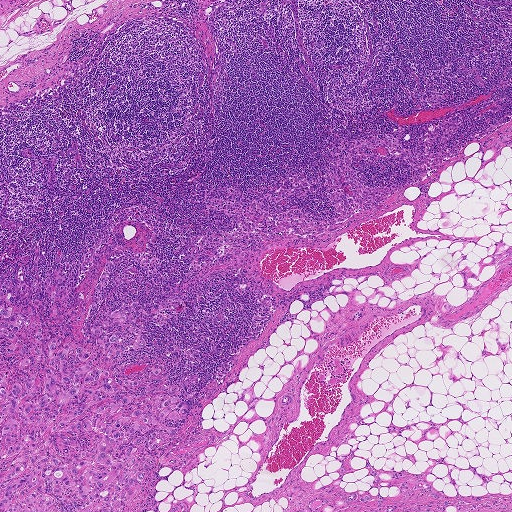
This is a crop of a whole-slide image: an H&E-stained breast-cancer sentinel lymph node section at roughly 2.5× magnification (the crop spans about 1.9 mm).
Metastatic tumour is annotated in this field.
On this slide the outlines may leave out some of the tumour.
Boundaries of three metastatic tumour regions, simplified and listed clockwise, largest first: region 1: (6, 282), (14, 314), (39, 321), (41, 352), (48, 354), (54, 339), (56, 351), (68, 344), (83, 347), (94, 367), (116, 379), (121, 388), (95, 407), (135, 393), (138, 398), (121, 411), (128, 414), (156, 392), (143, 389), (150, 378), (135, 387), (122, 380), (138, 378), (158, 363), (162, 372), (154, 382), (176, 385), (180, 402), (198, 391), (184, 418), (156, 426), (179, 431), (148, 452), (148, 474), (125, 503), (129, 511), (0, 511), (0, 293), (5, 307); region 2: (105, 320), (108, 322), (107, 326), (100, 328), (103, 334), (106, 337), (116, 333), (122, 338), (123, 341), (112, 343), (111, 347), (118, 349), (132, 344), (135, 335), (128, 326), (135, 326), (142, 329), (145, 344), (132, 352), (124, 352), (124, 355), (117, 358), (113, 356), (108, 358), (102, 344), (97, 343), (91, 333), (91, 328), (96, 322), (99, 324), (98, 327), (102, 326); region 3: (58, 268), (59, 271), (58, 275), (61, 276), (62, 280), (56, 285), (66, 291), (66, 298), (63, 300), (61, 296), (62, 292), (56, 295), (56, 298), (54, 301), (49, 297), (49, 293), (45, 292), (45, 288), (43, 287), (44, 283), (45, 280), (49, 276), (53, 283), (54, 280), (53, 273), (54, 269).
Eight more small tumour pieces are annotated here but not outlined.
About 10% of the image area is annotated as tumour.